H&E-stained section of a sentinel lymph node (breast cancer), from a whole-slide image, viewed at about 20×: the field is about 0.25 mm across.
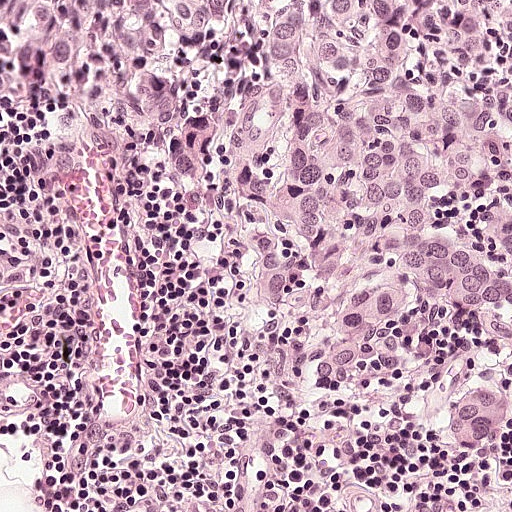
Metastatic tumour outline, simplified to 14 points and listed clockwise in crop pixels (x, y): (511, 0), (511, 457), (458, 458), (401, 418), (357, 424), (307, 404), (280, 346), (212, 254), (214, 228), (124, 128), (60, 94), (42, 51), (16, 29), (12, 1).
About 55% of this field is tumour.